Question: 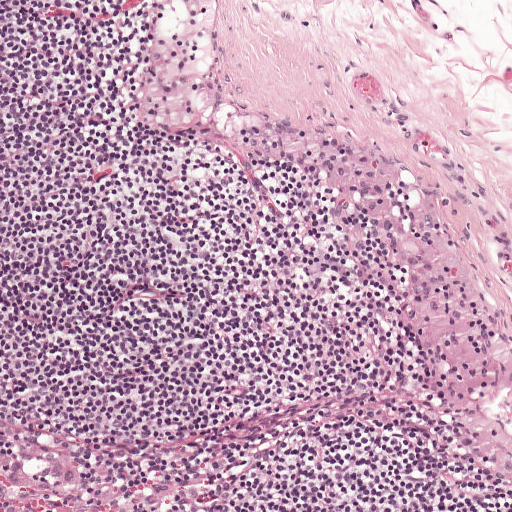
At roughly what magnification is this field shown?

Choices:
 (A) about 5×
 (B) about 10×
 (C) about 40×
 (D) about 2.5×
 (E) about 20×

Answer: (B) about 10×
H&E-stained section of a sentinel lymph node (breast cancer), from a whole-slide image, viewed at about 10×: the field is about 0.5 mm across.